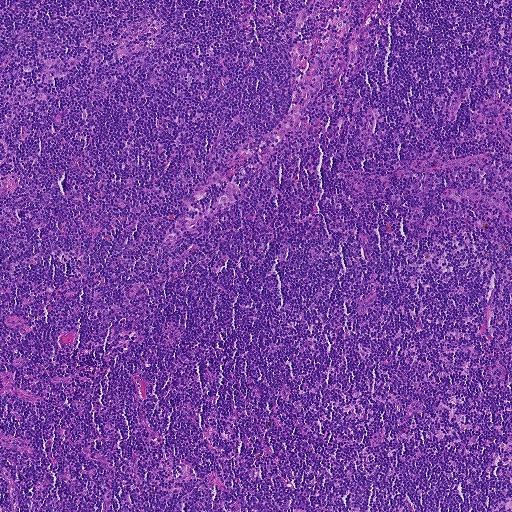
A 0.93-mm field of an H&E-stained sentinel lymph node from a breast-cancer patient (whole-slide image), shown at about 5×.
Question: Is there metastatic carcinoma in this field?
Answer: No: no metastatic tumour is outlined anywhere in this field.